Question: 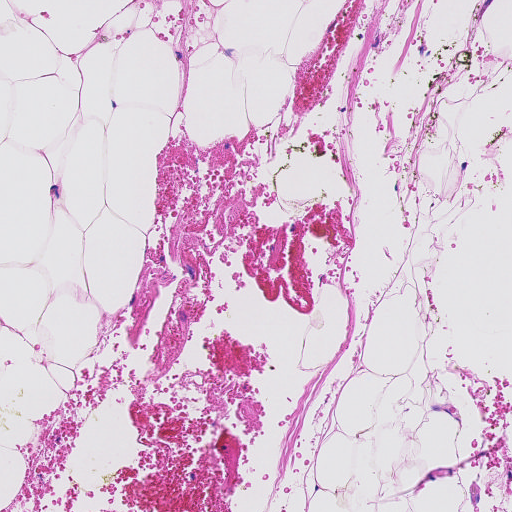
At roughly what magnification is this field shown?

Choices:
 (A) about 10×
 (B) about 40×
 (C) about 2.5×
 (D) about 20×
 (E) about 5×

Answer: (A) about 10×
H&E-stained section of a sentinel lymph node (breast cancer), from a whole-slide image, viewed at about 10×: the field is about 0.46 mm across.